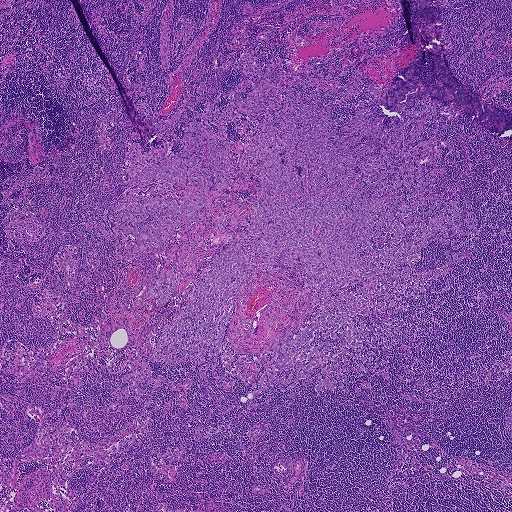
A 1.9-mm field of an H&E-stained sentinel lymph node from a breast-cancer patient (whole-slide image), shown at about 2.5×.
One metastatic tumour region; its boundary, reduced to 40 corners and listed clockwise: (276, 62), (359, 69), (358, 93), (322, 88), (338, 131), (365, 84), (386, 127), (430, 97), (404, 139), (438, 125), (426, 196), (456, 195), (420, 215), (459, 217), (468, 213), (468, 199), (479, 233), (415, 266), (476, 258), (353, 317), (404, 323), (362, 343), (386, 380), (345, 356), (287, 406), (215, 344), (120, 399), (122, 377), (211, 256), (140, 304), (166, 256), (126, 259), (112, 210), (180, 202), (168, 181), (128, 182), (218, 131), (186, 108), (160, 129), (183, 98).
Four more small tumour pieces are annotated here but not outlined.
Tumour covers about 30% of the frame.